H&E-stained section of a sentinel lymph node (breast cancer), from a whole-slide image, viewed at about 10×: the field is about 0.5 mm across.
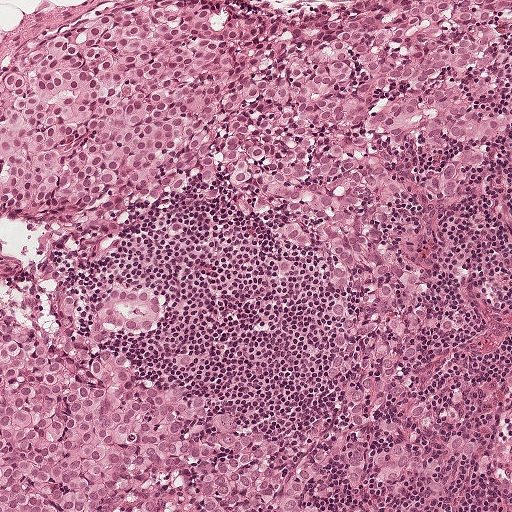
Two metastatic tumour regions, each outlined as a closed clockwise path in crop pixels (x, y), largest first: region 1: (85, 0), (511, 0), (474, 96), (501, 130), (455, 197), (419, 184), (450, 144), (379, 147), (382, 244), (454, 325), (417, 336), (432, 419), (407, 486), (342, 490), (318, 268), (232, 220), (219, 188), (188, 180), (89, 230), (0, 221), (0, 64); region 2: (116, 286), (154, 295), (161, 306), (152, 324), (113, 338), (114, 347), (279, 448), (318, 450), (322, 465), (306, 500), (315, 511), (0, 511), (0, 316), (55, 334), (85, 321).
The annotated tumour makes up about 65% of the crop.